Question: 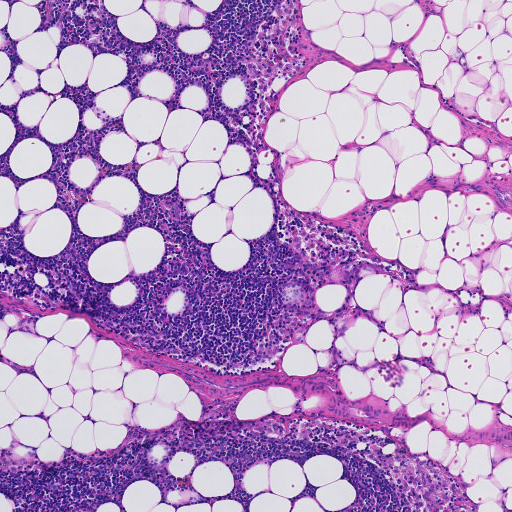
About what magnification does this crop show?

Choices:
 (A) about 10×
 (B) about 5×
 (C) about 40×
 (D) about 2.5×
 (E) about 20×

Answer: (B) about 5×
This is a crop of a whole-slide image: an H&E-stained breast-cancer sentinel lymph node section at roughly 5× magnification (the crop spans about 0.93 mm).